H&E-stained section of a sentinel lymph node (breast cancer), from a whole-slide image, viewed at about 5×: the field is about 1 mm across.
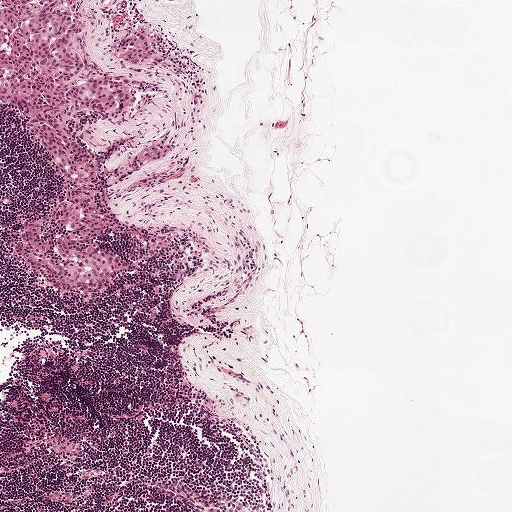
Outlines of three tumour regions, largest first (closed clockwise paths, crop pixels): region 1: (0, 0), (72, 0), (87, 25), (78, 44), (87, 62), (132, 94), (132, 104), (120, 110), (96, 107), (75, 115), (75, 131), (93, 162), (108, 218), (96, 243), (125, 265), (115, 286), (75, 298), (14, 261), (14, 241), (58, 206), (62, 188), (50, 156), (16, 112), (0, 107); region 2: (138, 28), (145, 32), (156, 45), (156, 52), (152, 58), (129, 66), (118, 60), (115, 49), (120, 38); region 3: (166, 135), (173, 149), (145, 171), (130, 172), (127, 165), (131, 155), (151, 141).
Tumour covers about 10% of the frame.